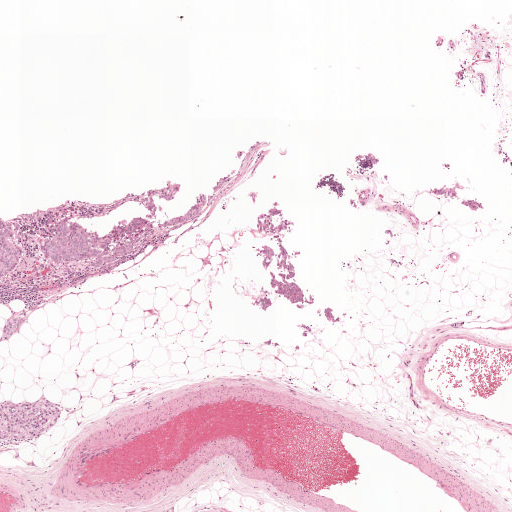
This is a crop of a whole-slide image: an H&E-stained breast-cancer sentinel lymph node section at roughly 2.5× magnification (the crop spans about 2.0 mm).
Question: Outline the metastatic carcinoma in this image, as closed paths of (x, y) pixel coordinates.
Answer: Outlines of the eight largest metastatic tumour regions, each a closed clockwise path in crop pixels (x, y), largest first: region 1: (124, 216), (142, 217), (154, 225), (153, 233), (146, 235), (134, 246), (123, 259), (106, 266), (97, 268), (91, 256), (65, 264), (47, 261), (41, 255), (40, 246), (49, 231), (64, 219), (87, 225), (101, 236), (109, 226); region 2: (259, 191), (258, 201), (262, 212), (273, 200), (280, 204), (285, 214), (292, 219), (295, 230), (283, 243), (288, 247), (296, 269), (298, 283), (313, 293), (315, 305), (304, 310), (298, 309), (279, 298), (277, 295), (271, 301), (270, 309), (264, 313), (255, 309), (252, 303), (256, 298), (270, 296), (275, 293), (270, 283), (269, 271), (277, 270), (273, 259), (265, 271), (262, 268), (251, 247), (262, 244), (277, 253), (267, 234), (257, 227), (255, 209), (249, 199), (249, 193); region 3: (43, 396), (59, 409), (58, 417), (48, 430), (24, 438), (0, 440), (0, 403), (24, 400), (28, 403), (37, 401); region 4: (0, 215), (11, 219), (16, 227), (14, 237), (21, 243), (21, 253), (16, 270), (0, 280); region 5: (164, 178), (179, 180), (183, 185), (179, 195), (172, 203), (157, 198), (161, 208), (156, 219), (146, 218), (139, 195); region 6: (237, 168), (237, 175), (227, 186), (213, 196), (203, 211), (196, 216), (177, 227), (159, 228), (156, 225), (187, 210), (194, 197), (201, 192), (209, 194), (217, 182), (232, 170); region 7: (465, 175), (476, 188), (474, 192), (460, 190), (458, 192), (466, 196), (467, 198), (476, 197), (484, 208), (473, 211), (428, 191), (432, 187), (443, 184), (448, 184), (450, 187), (452, 184), (455, 184), (456, 176), (464, 186), (468, 183), (462, 177); region 8: (327, 307), (334, 309), (335, 317), (346, 313), (352, 317), (352, 320), (346, 319), (345, 326), (340, 326), (338, 323), (334, 326), (330, 325), (317, 315), (316, 311), (319, 308).
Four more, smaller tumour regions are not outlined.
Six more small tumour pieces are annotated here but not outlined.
About 5% of the image area is annotated as tumour.